Image:
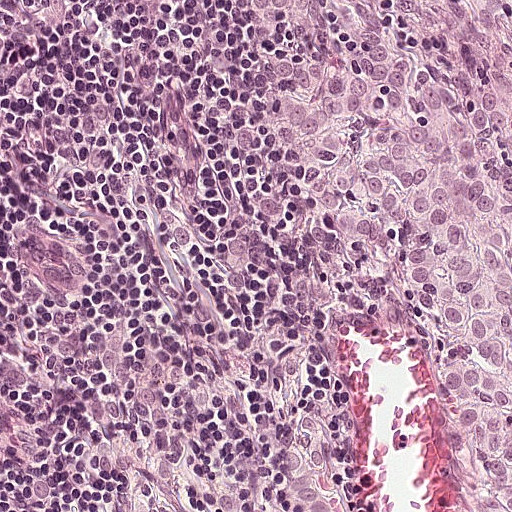
A 0.25-mm field of an H&E-stained sentinel lymph node from a breast-cancer patient (whole-slide image), shown at about 20×.
Question:
Outline the metastatic carcinoma in this image, as closed paths of (x, y) pixel coordinates.
Answer:
One metastatic tumour region; its boundary, reduced to 18 corners and listed clockwise: (348, 0), (372, 10), (422, 39), (448, 72), (484, 80), (511, 104), (511, 511), (468, 511), (446, 338), (384, 296), (334, 220), (295, 185), (241, 160), (250, 128), (284, 100), (284, 35), (257, 14), (258, 1).
About 25% of the image area is annotated as tumour.

Image:
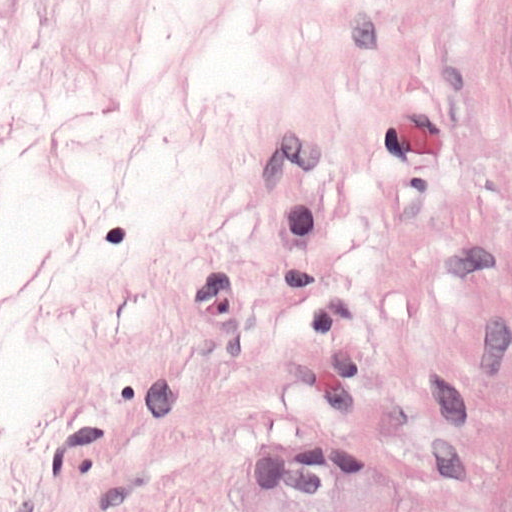
This is a crop of a whole-slide image: an H&E-stained breast-cancer sentinel lymph node section at roughly 40× magnification (the crop spans about 0.12 mm).
Question:
Outline the metastatic carcinoma in this image, as closed paths of (x, y) pixel coordinates.
Answer:
Metastatic tumour outline, simplified to 4 points and listed clockwise in crop pixels (x, y): (511, 487), (511, 511), (495, 511), (507, 491).
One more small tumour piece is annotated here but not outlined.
The annotated tumour makes up under 5% of the crop.

Image:
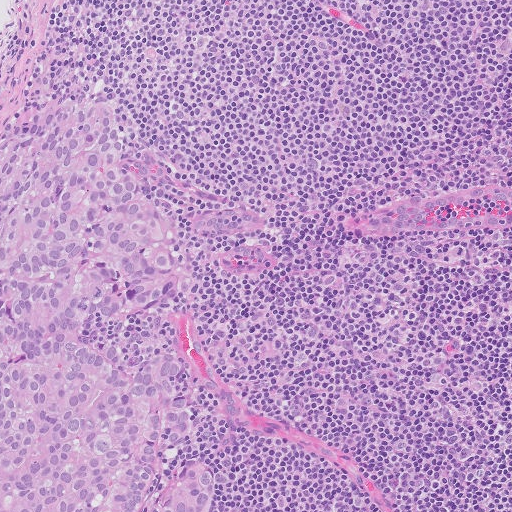
Lymph node section stained with H&E, from a whole-slide image of a breast-cancer sentinel node. Magnification about 10×, about 0.51 mm across the frame.
Question:
Outline the metastatic carcinoma in this image, as closed paths of (x, y) pixel coordinates.
Answer:
Tumour region outline (a closed clockwise path, crop pixels): (78, 92), (170, 154), (182, 208), (181, 296), (110, 333), (189, 356), (216, 511), (0, 511), (0, 122), (15, 102).
The annotated tumour makes up about 30% of the crop.

Image:
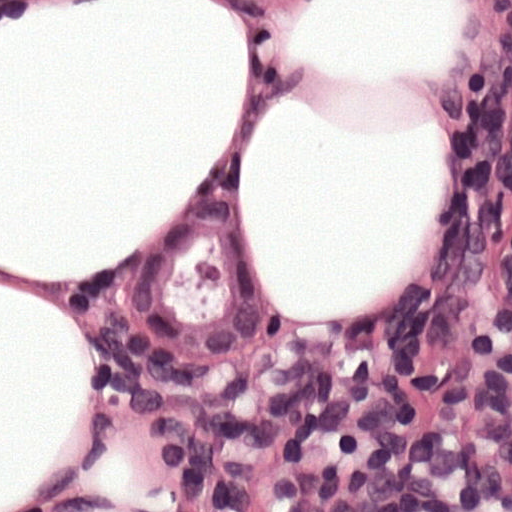
This is a crop of a whole-slide image: an H&E-stained breast-cancer sentinel lymph node section at roughly 40× magnification (the crop spans about 0.12 mm).
Question:
Outline the metastatic carcinoma in this image, as closed paths of (x, y) pixel coordinates.
Answer:
The outlined metastatic tumour's edge, as a closed clockwise path of 7 points: (190, 197), (258, 200), (287, 275), (269, 372), (181, 376), (108, 323), (129, 243).
Tumour covers about 10% of the frame.